Question: 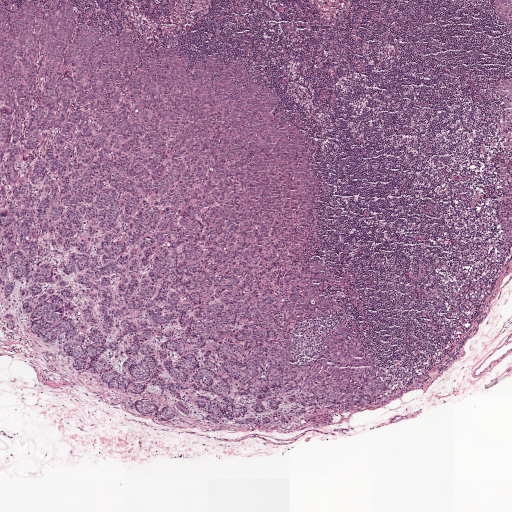
A 2.0-mm field of an H&E-stained sentinel lymph node from a breast-cancer patient (whole-slide image), shown at about 2.5×.
Estimate the proportion of this field that is metastatic tumour.

Choices:
 (A) about 10% to 20%
 (B) none: no tumour is outlined
 (C) about 25% to 45%
 (D) about 50% or more
 (E) about 5% or less

Answer: (C) about 25% to 45%
About 45% of the field is tumour.
Three metastatic tumour regions, each outlined as a closed clockwise path in crop pixels (x, y), largest first: region 1: (24, 0), (67, 0), (75, 28), (98, 25), (100, 40), (128, 32), (178, 47), (189, 66), (216, 54), (276, 93), (320, 179), (306, 253), (326, 265), (339, 306), (294, 329), (293, 351), (314, 358), (343, 320), (392, 380), (325, 427), (161, 422), (0, 330), (0, 3), (11, 18); region 2: (511, 77), (511, 248), (507, 250), (501, 247), (500, 243), (501, 237), (502, 230), (501, 226), (499, 219), (498, 213), (501, 200), (501, 193), (500, 186), (501, 180), (498, 174), (497, 167), (498, 154), (503, 149), (503, 142), (502, 131), (500, 125), (502, 112), (502, 98), (499, 92), (497, 86), (500, 80), (506, 78); region 3: (491, 0), (511, 0), (511, 41), (508, 35), (506, 29), (503, 23), (498, 19), (494, 14), (490, 8).